Image:
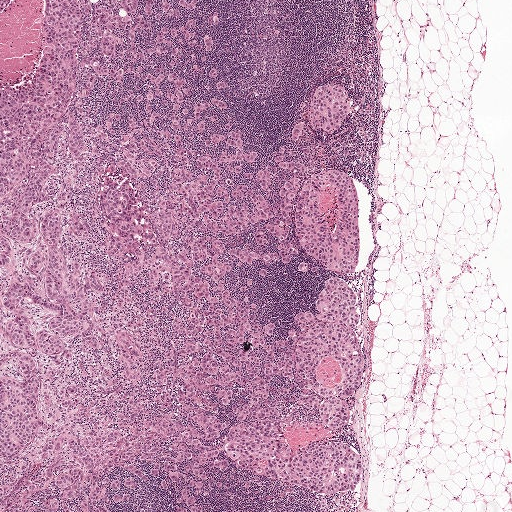
H&E-stained section of a sentinel lymph node (breast cancer), from a whole-slide image, viewed at about 2.5×: the field is about 2.0 mm across.
Question:
Is any metastatic breast cancer visible in this crop?
Answer:
Yes.
Metastatic tumour outline, simplified to 24 points and listed clockwise in crop pixels (x, y): (0, 0), (200, 0), (194, 18), (221, 19), (209, 64), (228, 86), (217, 98), (262, 163), (312, 87), (342, 81), (350, 92), (341, 132), (303, 144), (310, 169), (351, 178), (362, 208), (351, 285), (365, 383), (346, 436), (365, 482), (318, 500), (232, 473), (206, 511), (0, 511).
The annotated tumour makes up about 60% of the crop.